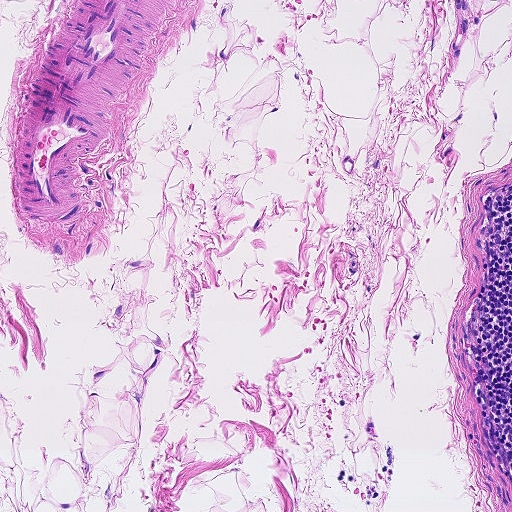
Lymph node section stained with H&E, from a whole-slide image of a breast-cancer sentinel node. Magnification about 10×, about 0.46 mm across the frame.